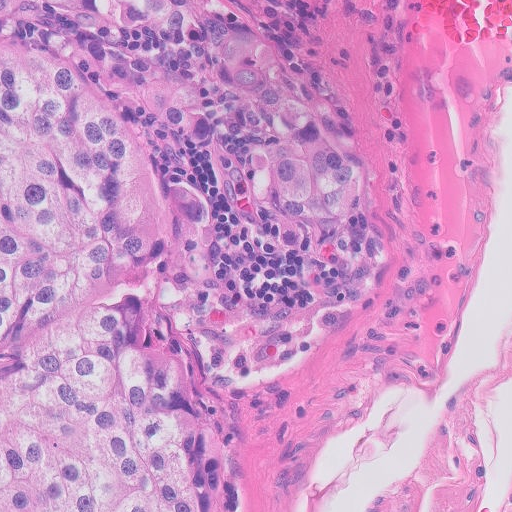
Lymph node section stained with H&E, from a whole-slide image of a breast-cancer sentinel node. Magnification about 20×, about 0.26 mm across the frame.
The outlined metastatic tumour's edge, as a closed clockwise path of 9 points: (0, 0), (214, 0), (278, 86), (321, 187), (210, 206), (238, 318), (204, 426), (225, 511), (0, 511).
About 45% of the image area is annotated as tumour.